This is a crop of a whole-slide image: an H&E-stained breast-cancer sentinel lymph node section at roughly 10× magnification (the crop spans about 0.5 mm).
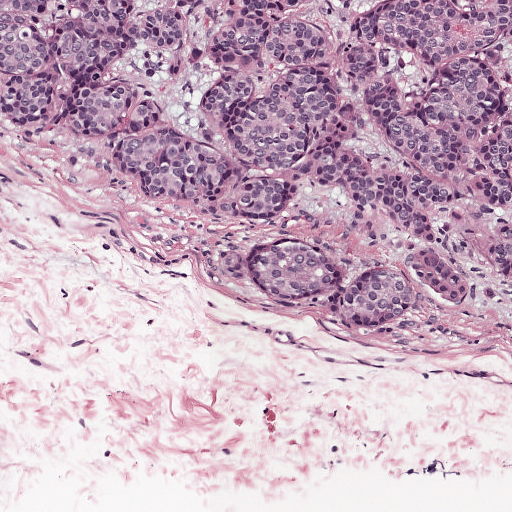
Question: Trace the edge of each tumour region in this crop, as (x, y) pixel points.
Answer: One metastatic tumour region; its boundary, reduced to 11 corners and listed clockwise: (0, 0), (511, 0), (511, 327), (435, 308), (399, 336), (274, 302), (219, 278), (178, 223), (76, 137), (19, 131), (0, 113).
About 50% of this field is tumour.